Lymph node section stained with H&E, from a whole-slide image of a breast-cancer sentinel node. Magnification about 20×, about 0.23 mm across the frame.
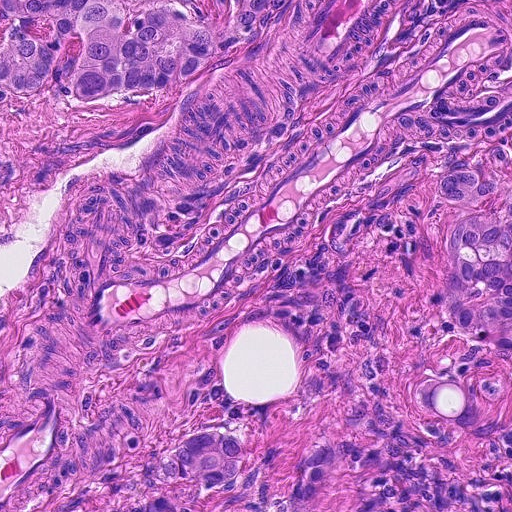
This field holds annotated metastatic tumour.
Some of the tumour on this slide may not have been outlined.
Tumour region outline (a closed clockwise path, crop pixels): (0, 0), (511, 0), (511, 477), (462, 436), (396, 428), (340, 464), (311, 511), (210, 511), (166, 468), (166, 436), (194, 422), (298, 436), (414, 380), (438, 320), (432, 218), (404, 161), (374, 166), (204, 311), (144, 339), (77, 339), (86, 214), (180, 93), (113, 110), (0, 88).
The annotated tumour makes up about 55% of the crop.